Image:
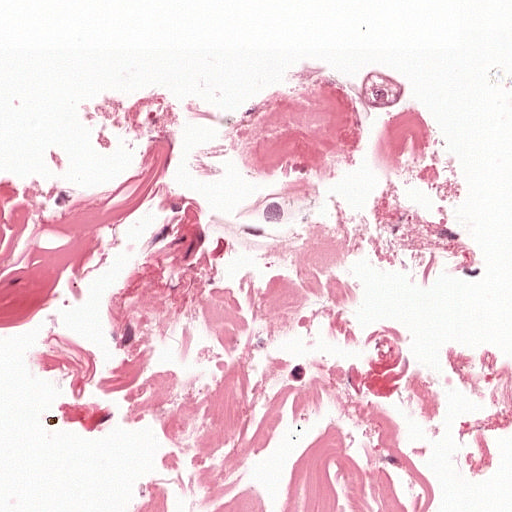
H&E-stained section of a sentinel lymph node (breast cancer), from a whole-slide image, viewed at about 20×: the field is about 0.25 mm across.
Question:
Show where the tumour is in this image.
Answer:
Metastatic tumour outline, simplified to 11 points and listed clockwise in crop pixels (x, y): (274, 194), (308, 196), (312, 202), (310, 214), (304, 224), (288, 226), (264, 223), (252, 218), (230, 219), (236, 208), (262, 196).
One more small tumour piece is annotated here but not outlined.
The annotated tumour makes up under 5% of the crop.